Image:
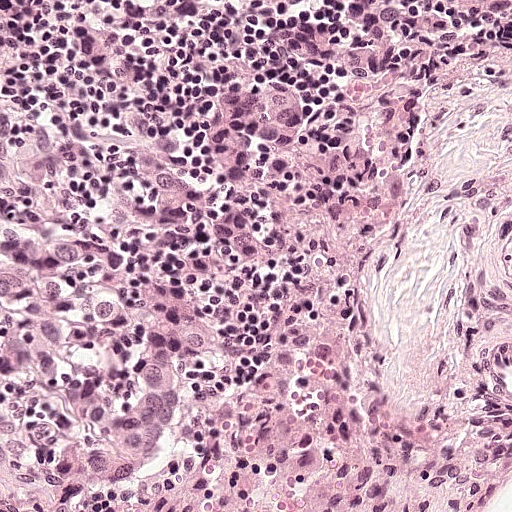
A 0.25-mm field of an H&E-stained sentinel lymph node from a breast-cancer patient (whole-slide image), shown at about 20×.
Question:
Does this lymph node field contain metastatic tumour?
Answer:
Yes.
One metastatic tumour region; its boundary, reduced to 19 corners and listed clockwise: (0, 0), (36, 0), (24, 30), (28, 62), (52, 73), (97, 156), (83, 186), (88, 224), (142, 251), (153, 348), (172, 303), (189, 298), (196, 312), (196, 396), (168, 423), (153, 468), (56, 495), (53, 506), (0, 511).
The annotated tumour makes up about 20% of the crop.